Lymph node section stained with H&E, from a whole-slide image of a breast-cancer sentinel node. Magnification about 5×, about 1 mm across the frame.
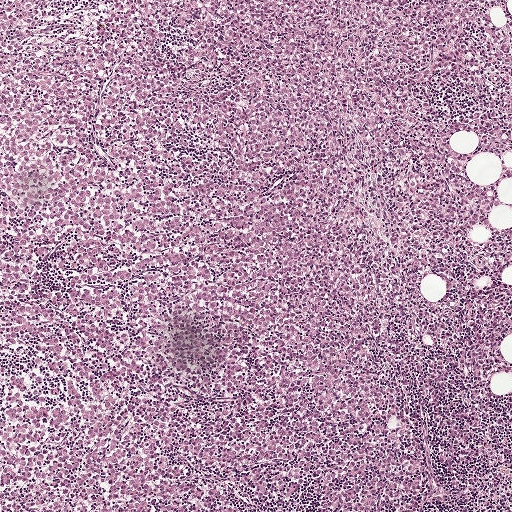
Question: Which parts of this field are metastatic tumour?
Answer: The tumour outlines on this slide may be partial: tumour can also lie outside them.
Outlines of three tumour regions, largest first (closed clockwise paths, crop pixels): region 1: (332, 0), (370, 235), (352, 280), (238, 307), (180, 300), (145, 278), (100, 135), (104, 1); region 2: (0, 356), (65, 364), (115, 393), (161, 404), (178, 418), (194, 450), (193, 490), (203, 511), (0, 511); region 3: (0, 0), (67, 0), (62, 8), (38, 24), (22, 29), (0, 27).
The annotated tumour makes up about 35% of the crop.